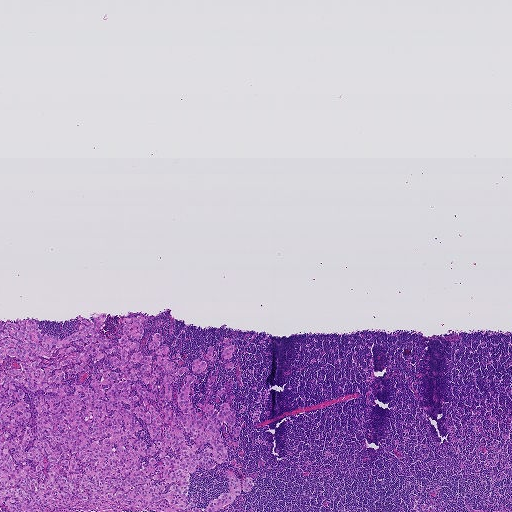
A 1.9-mm field of an H&E-stained sentinel lymph node from a breast-cancer patient (whole-slide image), shown at about 2.5×.
Question: Is any metastatic breast cancer visible in this crop?
Answer: Yes.
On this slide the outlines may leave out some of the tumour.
Outlines of two tumour regions, largest first (closed clockwise paths, crop pixels): region 1: (106, 314), (100, 335), (117, 348), (121, 320), (143, 316), (142, 356), (153, 366), (156, 332), (188, 368), (172, 376), (174, 417), (213, 346), (190, 401), (206, 420), (198, 405), (226, 402), (235, 422), (220, 432), (226, 461), (189, 473), (183, 511), (0, 511), (0, 321), (61, 339); region 2: (229, 470), (233, 472), (242, 484), (242, 480), (246, 477), (251, 478), (253, 482), (253, 488), (249, 491), (244, 491), (242, 486), (241, 494), (236, 496), (231, 502), (215, 511), (186, 511), (193, 507), (203, 510), (207, 508), (209, 502), (213, 499), (229, 491), (229, 486), (224, 472).
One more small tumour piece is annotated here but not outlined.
The annotated tumour makes up about 15% of the crop.